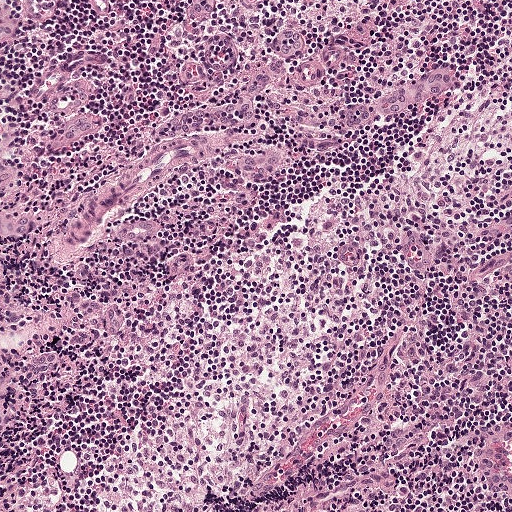
This is a crop of a whole-slide image: an H&E-stained breast-cancer sentinel lymph node section at roughly 10× magnification (the crop spans about 0.5 mm).
Question: Is any metastatic breast cancer visible in this crop?
Answer: No. No metastatic tumour is outlined in this field.